Question: 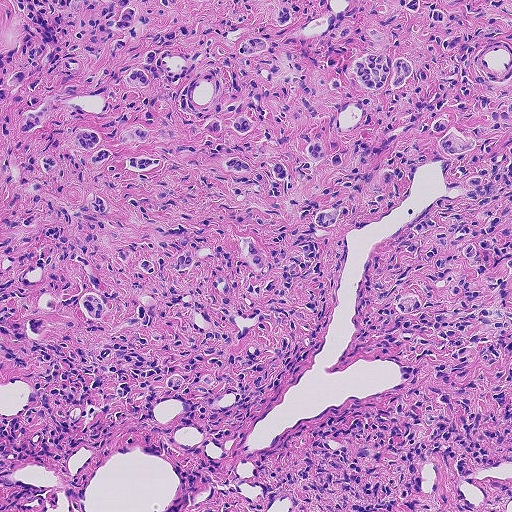
Lymph node section stained with H&E, from a whole-slide image of a breast-cancer sentinel node. Magnification about 10×, about 0.46 mm across the frame.
What fraction of the image area is metastatic tumour?

Choices:
 (A) about 25% to 45%
 (B) about 10% to 20%
 (C) about 5% or less
 (D) none: no tumour is outlined
 (E) about 50% or more

Answer: (E) about 50% or more
Over 95% of the field is tumour.
Metastatic tumour covers the whole field.